Lymph node section stained with H&E, from a whole-slide image of a breast-cancer sentinel node. Magnification about 2.5×, about 2.0 mm across the frame.
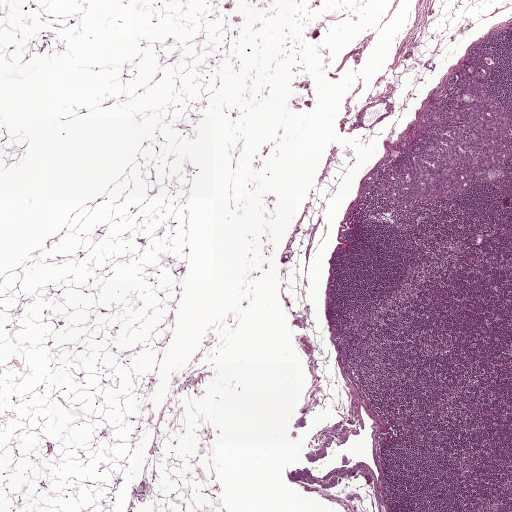
One metastatic tumour region; its boundary, reduced to 20 corners and listed clockwise: (470, 48), (497, 49), (502, 58), (488, 76), (511, 127), (508, 160), (497, 182), (474, 186), (452, 202), (425, 205), (413, 212), (399, 212), (377, 197), (366, 197), (365, 179), (399, 157), (418, 136), (423, 114), (441, 102), (448, 77).
The annotated tumour makes up about 5% of the crop.